Question: 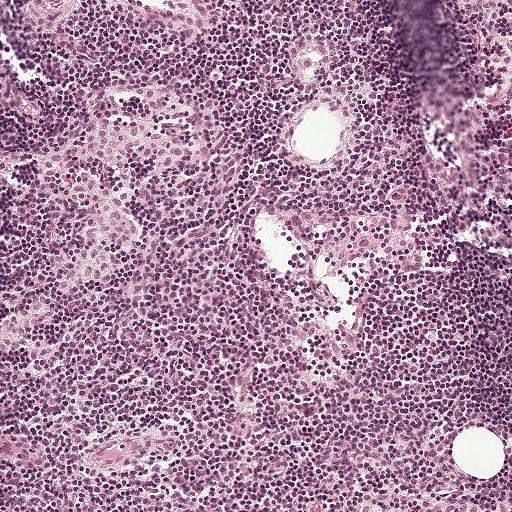
About what magnification does this crop show?

Choices:
 (A) about 10×
 (B) about 40×
 (C) about 5×
 (D) about 2.5×
 (E) about 20×

Answer: (A) about 10×
A 0.5-mm field of an H&E-stained sentinel lymph node from a breast-cancer patient (whole-slide image), shown at about 10×.